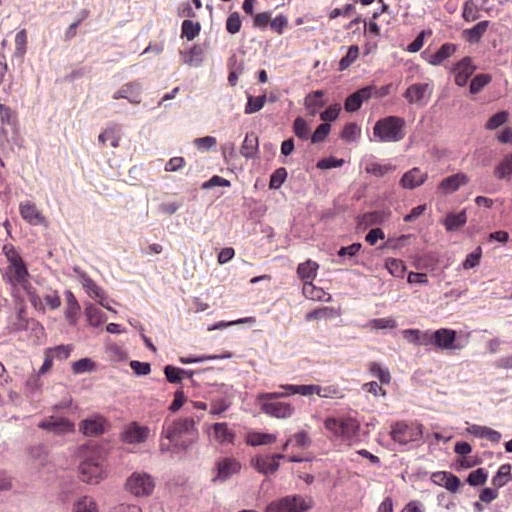
This is a crop of a whole-slide image: an H&E-stained breast-cancer sentinel lymph node section at roughly 40× magnification (the crop spans about 0.12 mm).
Question: Describe where the metastatic carcinoma lies in this crop.
Answer: Boundaries of three metastatic tumour regions, simplified and listed clockwise, largest first: region 1: (437, 2), (511, 54), (511, 254), (451, 288), (371, 310), (326, 293), (285, 257), (265, 222), (260, 170), (299, 79); region 2: (0, 213), (44, 286), (131, 384), (174, 407), (267, 427), (335, 466), (383, 511), (0, 511); region 3: (0, 0), (30, 0), (28, 2), (28, 9), (19, 23), (1, 40).
The annotated tumour makes up about 40% of the crop.

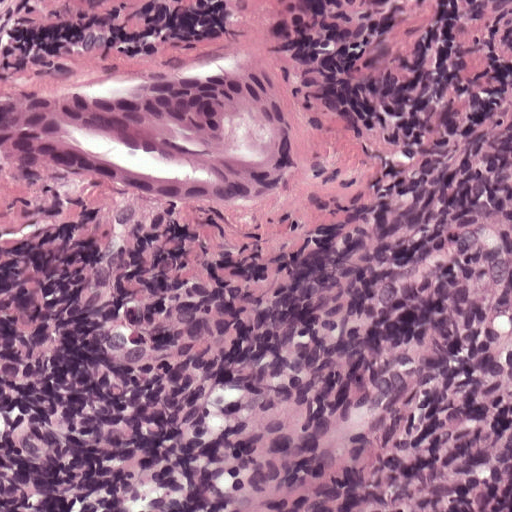
Lymph node section stained with H&E, from a whole-slide image of a breast-cancer sentinel node. Magnification about 20×, about 0.25 mm across the frame.
Question: Describe where the metastatic carcinoma lies in this crop.
Answer: Metastatic tumour outline, simplified to 6 points and listed clockwise in crop pixels (x, y): (0, 0), (272, 0), (296, 76), (372, 180), (298, 277), (0, 232).
The annotated tumour makes up about 30% of the crop.

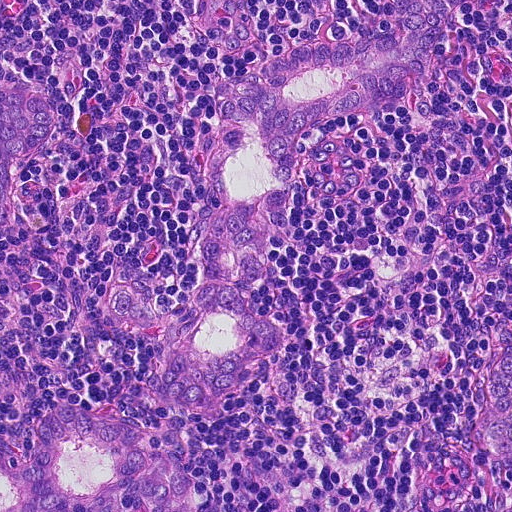
A 0.23-mm field of an H&E-stained sentinel lymph node from a breast-cancer patient (whole-slide image), shown at about 20×.
Question: Describe where the metastatic carcinoma lies in this crop.
Answer: Three metastatic tumour regions, each outlined as a closed clockwise path in crop pixels (x, y), largest first: region 1: (445, 0), (445, 19), (400, 94), (295, 140), (292, 206), (244, 294), (258, 319), (284, 331), (278, 362), (202, 423), (148, 400), (141, 372), (157, 349), (138, 328), (112, 316), (114, 288), (164, 308), (191, 300), (204, 274), (198, 189), (240, 80), (286, 48), (372, 28), (388, 2); region 2: (71, 406), (96, 408), (140, 424), (188, 429), (187, 452), (198, 511), (65, 508), (0, 511), (0, 434), (26, 454), (48, 412); region 3: (10, 85), (37, 88), (57, 108), (54, 137), (12, 168), (20, 196), (9, 222), (0, 224), (0, 91).
About 25% of this field is tumour.

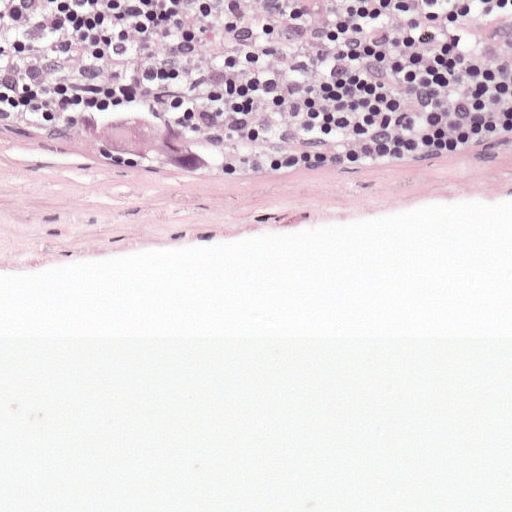
Lymph node section stained with H&E, from a whole-slide image of a breast-cancer sentinel node. Magnification about 20×, about 0.25 mm across the frame.
Question: Describe where the metastatic carcinoma lies in this crop.
Answer: Metastatic tumour outline, simplified to 12 points and listed clockwise in crop pixels (x, y): (80, 110), (95, 114), (98, 128), (116, 119), (142, 118), (167, 122), (190, 136), (207, 157), (204, 172), (172, 169), (103, 146), (76, 132).
Under 5% of the image area is annotated as tumour.